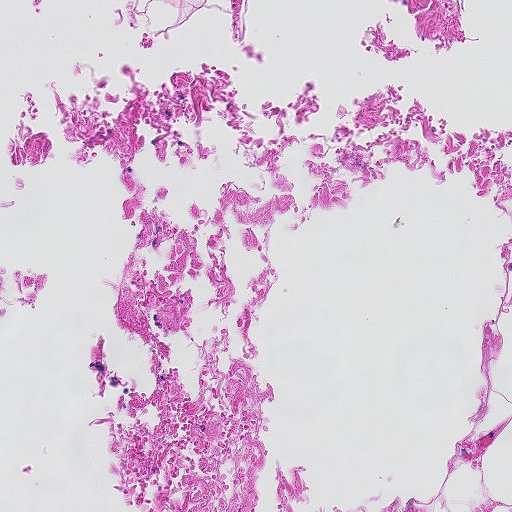
A 0.46-mm field of an H&E-stained sentinel lymph node from a breast-cancer patient (whole-slide image), shown at about 10×.
Question: Does this lymph node field contain metastatic tumour?
Answer: No. No metastatic tumour is outlined in this field.